A 2.0-mm field of an H&E-stained sentinel lymph node from a breast-cancer patient (whole-slide image), shown at about 2.5×.
Image:
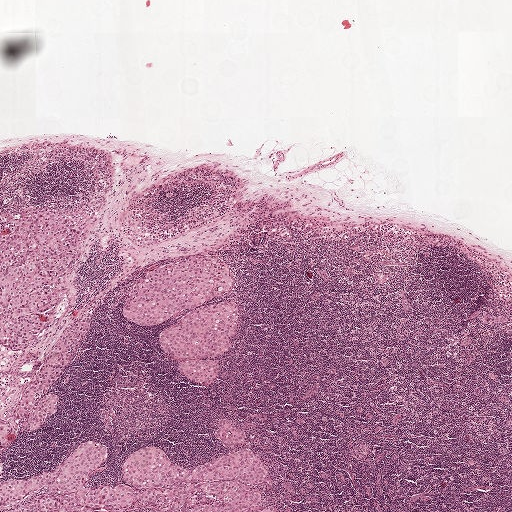
Question:
Does this lymph node field contain metastatic tumour?
Answer:
Yes.
The eight largest tumour regions' boundaries, simplified and listed clockwise, largest first: region 1: (151, 444), (162, 447), (173, 463), (194, 469), (236, 447), (254, 450), (271, 476), (264, 484), (250, 486), (277, 511), (172, 511), (150, 504), (41, 511), (40, 494), (70, 494), (83, 486), (124, 481), (122, 464), (129, 451); region 2: (46, 202), (68, 210), (82, 227), (83, 248), (75, 267), (49, 305), (48, 321), (40, 334), (22, 347), (12, 349), (0, 345), (1, 210), (11, 208), (19, 216), (31, 206); region 3: (202, 253), (220, 256), (225, 259), (232, 277), (231, 289), (183, 309), (162, 323), (140, 324), (123, 315), (132, 284), (140, 275), (158, 265); region 4: (82, 312), (89, 312), (92, 315), (92, 322), (76, 352), (44, 392), (54, 391), (57, 394), (55, 409), (39, 424), (25, 430), (21, 426), (24, 416), (11, 413), (14, 405), (24, 384), (31, 378), (45, 347), (61, 326); region 5: (223, 299), (231, 299), (236, 303), (236, 327), (228, 349), (222, 355), (189, 357), (170, 355), (162, 349), (156, 340), (158, 332), (179, 319), (183, 313), (205, 303); region 6: (87, 440), (96, 440), (106, 444), (105, 461), (98, 469), (90, 471), (87, 481), (74, 489), (58, 492), (51, 489), (47, 484), (17, 504), (0, 506), (0, 478), (13, 479), (40, 473), (58, 462), (70, 449); region 7: (197, 358), (212, 360), (218, 364), (217, 374), (211, 384), (201, 385), (179, 372), (176, 365), (181, 360); region 8: (223, 417), (231, 419), (236, 427), (243, 431), (244, 442), (237, 443), (230, 447), (223, 443), (214, 432), (218, 420).
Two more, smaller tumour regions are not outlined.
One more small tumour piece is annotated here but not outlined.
About 15% of the image area is annotated as tumour.